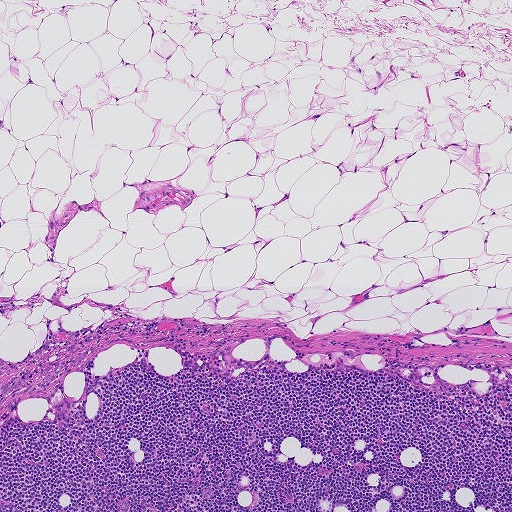
Lymph node section stained with H&E, from a whole-slide image of a breast-cancer sentinel node. Magnification about 5×, about 0.93 mm across the frame.
Boundaries of two metastatic tumour regions, simplified and listed clockwise, largest first: region 1: (60, 327), (76, 333), (107, 332), (95, 344), (119, 338), (96, 352), (47, 390), (20, 393), (1, 402), (0, 356), (8, 361), (22, 359), (41, 346), (48, 329); region 2: (9, 296), (20, 300), (9, 302), (24, 306), (8, 311), (0, 311), (0, 298).
Tumour covers under 5% of the frame.